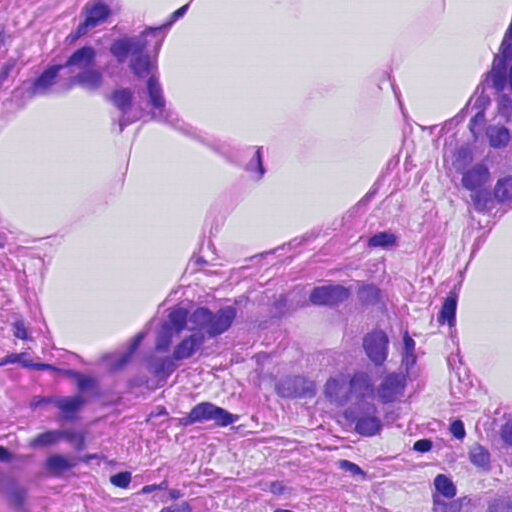
A 0.12-mm field of an H&E-stained sentinel lymph node from a breast-cancer patient (whole-slide image), shown at about 40×.
Four metastatic tumour regions, each outlined as a closed clockwise path in crop pixels (x, y), largest first: region 1: (373, 272), (415, 340), (410, 419), (377, 442), (337, 437), (262, 405), (240, 373), (232, 302), (317, 278); region 2: (99, 3), (153, 23), (185, 5), (165, 28), (163, 62), (177, 100), (169, 116), (119, 130), (99, 102), (66, 94), (48, 98), (0, 128), (0, 107), (32, 46); region 3: (511, 0), (511, 211), (492, 222), (452, 209), (440, 145); region 4: (511, 404), (511, 511), (433, 511), (438, 472), (488, 407).
About 20% of this field is tumour.